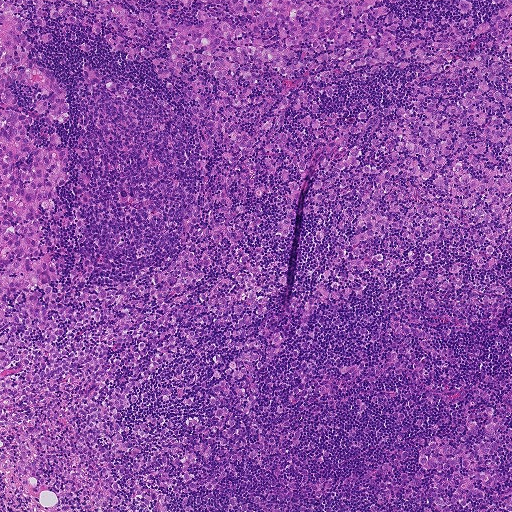
A 0.93-mm field of an H&E-stained sentinel lymph node from a breast-cancer patient (whole-slide image), shown at about 5×.